This is a crop of a whole-slide image: an H&E-stained breast-cancer sentinel lymph node section at roughly 40× magnification (the crop spans about 0.12 mm).
Image:
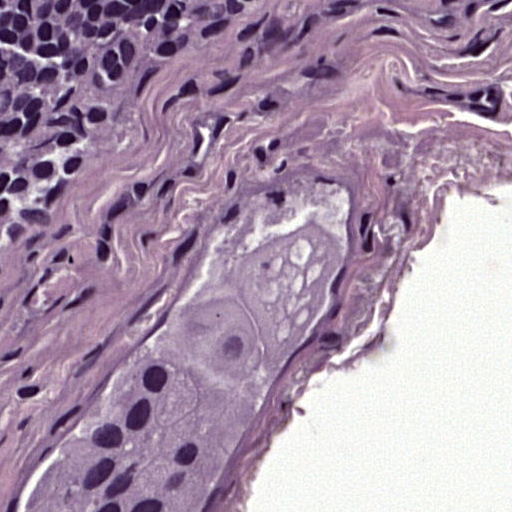
Question:
Which parts of this field are metastatic tumour? Answer with the outline of each region, in pixels.
Answer:
One metastatic tumour region; its boundary, reduced to 11 corners and listed clockwise: (304, 192), (333, 251), (295, 337), (245, 414), (227, 505), (220, 511), (3, 507), (58, 432), (128, 373), (187, 303), (243, 215).
Tumour covers about 15% of the frame.